This is a crop of a whole-slide image: an H&E-stained breast-cancer sentinel lymph node section at roughly 20× magnification (the crop spans about 0.25 mm).
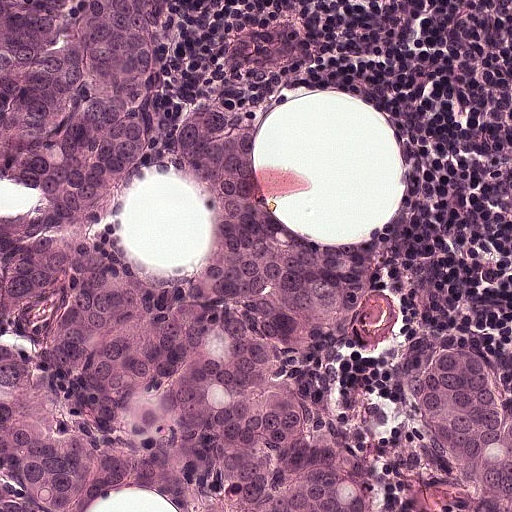
One metastatic tumour region; its boundary, reduced to 24 corners and listed clockwise: (0, 0), (148, 0), (181, 86), (246, 104), (254, 175), (272, 218), (302, 236), (378, 252), (362, 386), (372, 412), (400, 406), (438, 366), (468, 354), (511, 384), (511, 511), (176, 511), (150, 491), (114, 494), (97, 511), (0, 511), (0, 218), (39, 215), (49, 198), (0, 184).
About 65% of this field is tumour.